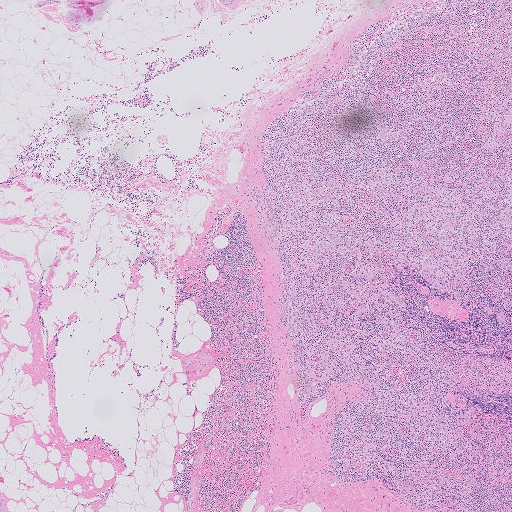
This is a crop of a whole-slide image: an H&E-stained breast-cancer sentinel lymph node section at roughly 2.5× magnification (the crop spans about 2.0 mm).
The outlined metastatic tumour's edge, as a closed clockwise path of 6 points: (460, 25), (464, 30), (460, 35), (452, 37), (447, 33), (451, 26).
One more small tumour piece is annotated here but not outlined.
Under 5% of this field is tumour.